A 0.25-mm field of an H&E-stained sentinel lymph node from a breast-cancer patient (whole-slide image), shown at about 20×.
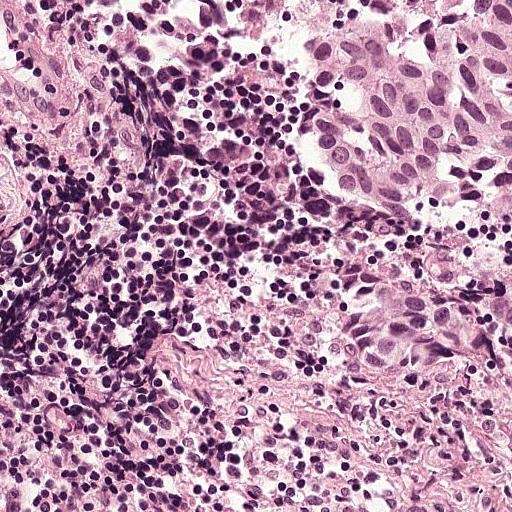
Boundaries of two metastatic tumour regions, simplified and listed clockwise, largest first: region 1: (142, 0), (511, 0), (511, 225), (481, 206), (418, 229), (375, 216), (320, 176), (302, 63), (273, 46), (168, 27); region 2: (389, 270), (416, 270), (452, 289), (511, 292), (511, 356), (504, 352), (433, 354), (414, 364), (388, 365), (361, 361), (350, 345), (347, 322), (360, 306), (380, 295).
About 25% of the image area is annotated as tumour.